Question: 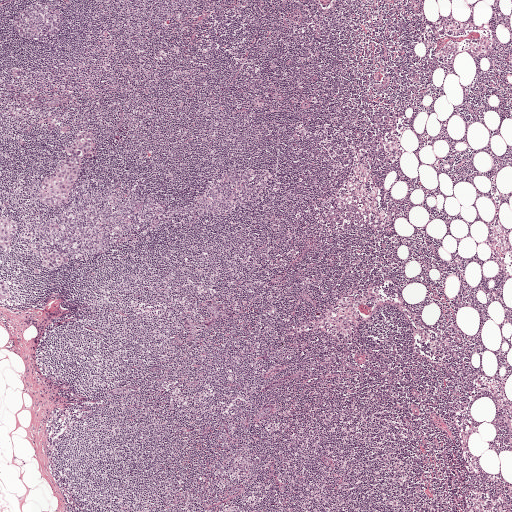
H&E-stained section of a sentinel lymph node (breast cancer), from a whole-slide image, viewed at about 2.5×: the field is about 2.0 mm across.
What fraction of the image area is metastatic tumour?

Choices:
 (A) none: no tumour is outlined
 (B) about 50% or more
 (C) about 25% to 45%
 (D) about 5% or less
 (E) about 10% to 20%

Answer: (D) about 5% or less
Boundaries of five metastatic tumour regions, simplified and listed clockwise, largest first: region 1: (79, 131), (91, 133), (95, 137), (95, 153), (81, 160), (79, 174), (63, 203), (56, 206), (49, 206), (43, 202), (39, 194), (41, 184), (44, 178), (53, 173), (58, 161), (69, 157), (62, 151), (62, 148), (74, 142), (77, 132); region 2: (43, 248), (58, 250), (70, 256), (69, 262), (61, 269), (51, 270), (41, 267), (43, 273), (36, 274), (33, 272), (33, 270), (39, 268), (38, 264), (43, 259), (40, 251); region 3: (0, 216), (16, 221), (19, 226), (18, 232), (12, 241), (11, 251), (9, 255), (0, 254); region 4: (0, 269), (9, 287), (10, 295), (10, 298), (8, 300), (0, 298); region 5: (135, 234), (135, 237), (126, 241), (121, 241), (119, 240), (120, 239), (129, 237), (132, 235).
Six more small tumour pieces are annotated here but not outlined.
Under 5% of the field is tumour.